Question: 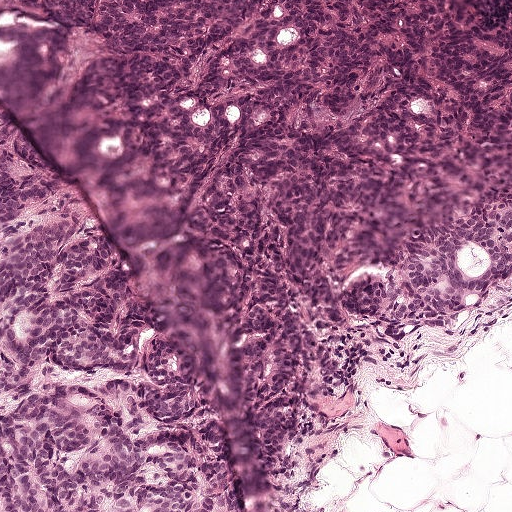
A 0.5-mm field of an H&E-stained sentinel lymph node from a breast-cancer patient (whole-slide image), shown at about 10×.
What fraction of the image area is metastatic tumour?

Choices:
 (A) about 5% or less
 (B) about 50% or more
 (C) none: no tumour is outlined
 (D) about 10% to 20%
 (E) about 25% to 45%

Answer: (B) about 50% or more
About 65% of the field is tumour.
Boundaries of two metastatic tumour regions, simplified and listed clockwise, largest first: region 1: (511, 0), (511, 116), (355, 189), (312, 249), (322, 277), (363, 278), (511, 209), (511, 274), (332, 383), (268, 382), (232, 338), (138, 170), (15, 2); region 2: (0, 117), (83, 208), (134, 321), (197, 410), (234, 510), (0, 511).